A 0.25-mm field of an H&E-stained sentinel lymph node from a breast-cancer patient (whole-slide image), shown at about 20×.
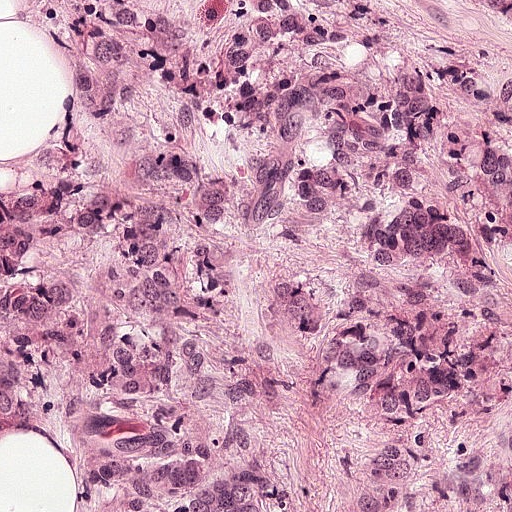
The outlined metastatic tumour's edge, as a closed clockwise path of 10 points: (0, 0), (511, 0), (511, 511), (0, 511), (0, 410), (106, 340), (131, 309), (122, 166), (80, 112), (2, 70).
Tumour covers about 85% of the frame.